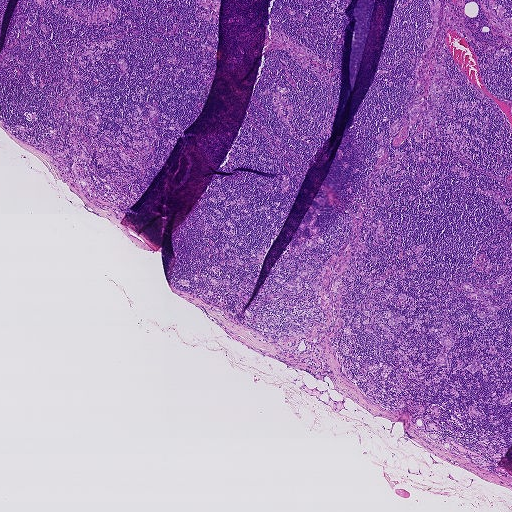
This is a crop of a whole-slide image: an H&E-stained breast-cancer sentinel lymph node section at roughly 2.5× magnification (the crop spans about 1.9 mm).
Metastatic tumour is annotated in this field.
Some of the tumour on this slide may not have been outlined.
Boundaries of three metastatic tumour regions, simplified and listed clockwise, largest first: region 1: (428, 0), (493, 41), (480, 3), (502, 0), (511, 46), (496, 60), (447, 44), (511, 101), (511, 226), (469, 178), (411, 200), (401, 186), (377, 215), (426, 259), (413, 272), (390, 239), (375, 272), (434, 314), (437, 278), (489, 284), (511, 245), (511, 337), (474, 320), (448, 354), (488, 369), (450, 379), (467, 416), (511, 393), (511, 479), (362, 396), (333, 354), (316, 369), (176, 279), (268, 246), (242, 313), (314, 216), (330, 258), (374, 136), (404, 113); region 2: (66, 69), (79, 96), (82, 116), (85, 119), (90, 112), (99, 113), (102, 117), (98, 130), (113, 138), (115, 142), (104, 149), (104, 154), (115, 164), (114, 169), (105, 170), (92, 155), (94, 169), (101, 177), (110, 174), (125, 176), (140, 196), (124, 213), (104, 204), (64, 175), (53, 159), (14, 125), (18, 123), (27, 126), (22, 113), (25, 110), (34, 116), (28, 134), (41, 140), (49, 128), (54, 128), (66, 137), (72, 119), (61, 85), (62, 70); region 3: (148, 104), (157, 107), (159, 112), (154, 132), (159, 140), (154, 142), (148, 155), (142, 157), (140, 162), (144, 166), (145, 171), (140, 172), (133, 166), (133, 161), (141, 149), (141, 139), (144, 135), (144, 125), (147, 122), (144, 108).
About 25% of the image area is annotated as tumour.